Question: 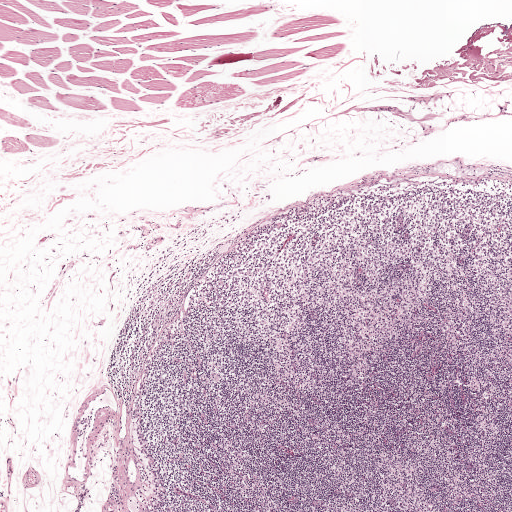
Which magnification is this H&E lymph node field most likely shown at?

Choices:
 (A) about 20×
 (B) about 10×
 (C) about 40×
 (D) about 2.5×
 (E) about 5×

Answer: (D) about 2.5×
H&E-stained section of a sentinel lymph node (breast cancer), from a whole-slide image, viewed at about 2.5×: the field is about 2.0 mm across.